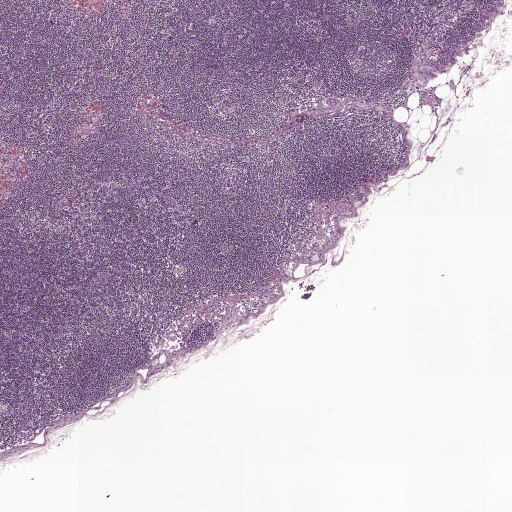
Lymph node section stained with H&E, from a whole-slide image of a breast-cancer sentinel node. Magnification about 2.5×, about 2.0 mm across the frame.
Tumour region outline (a closed clockwise path, crop pixels): (330, 98), (340, 99), (347, 98), (354, 100), (354, 102), (344, 109), (342, 112), (335, 113), (328, 115), (312, 110), (312, 108), (322, 101).
The annotated tumour makes up under 5% of the crop.